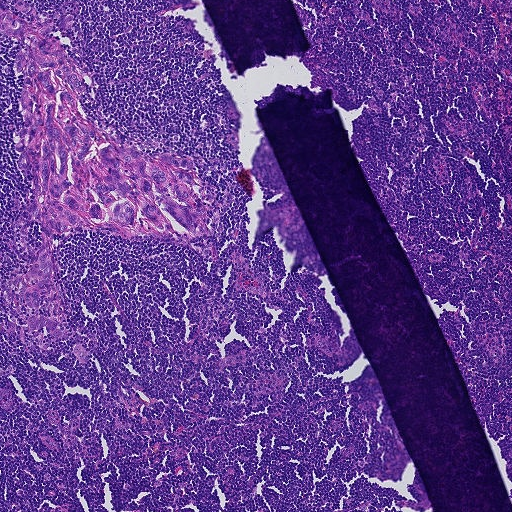
H&E-stained section of a sentinel lymph node (breast cancer), from a whole-slide image, viewed at about 5×: the field is about 0.93 mm across.
This field holds annotated metastatic tumour.
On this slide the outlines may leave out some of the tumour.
Boundaries of two metastatic tumour regions, simplified and listed clockwise, largest first: region 1: (15, 0), (48, 15), (83, 80), (81, 114), (119, 148), (191, 158), (213, 204), (211, 233), (186, 244), (55, 232), (38, 309), (65, 330), (57, 342), (29, 330), (15, 296), (44, 243), (14, 143), (23, 73), (13, 60), (29, 44), (2, 34), (0, 7), (32, 20); region 2: (80, 343), (86, 348), (86, 355), (84, 361), (78, 358), (74, 352), (74, 345).
The annotated tumour makes up about 10% of the crop.